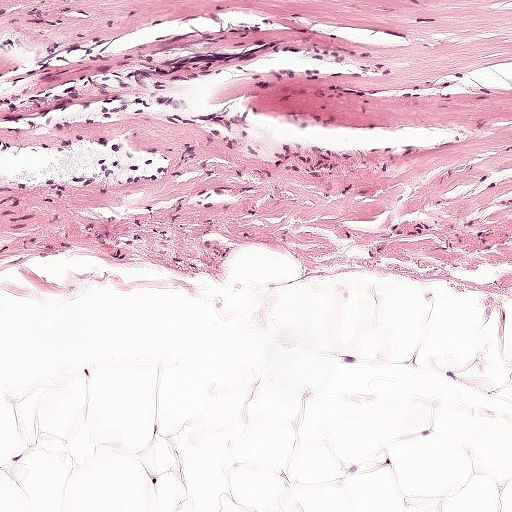
H&E-stained section of a sentinel lymph node (breast cancer), from a whole-slide image, viewed at about 10×: the field is about 0.5 mm across.